Lymph node section stained with H&E, from a whole-slide image of a breast-cancer sentinel node. Magnification about 20×, about 0.25 mm across the frame.
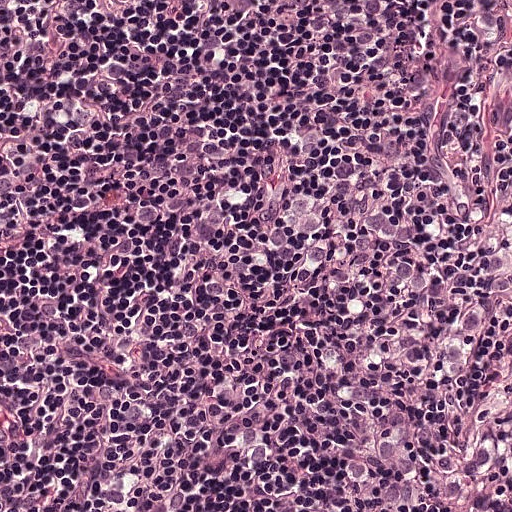
Metastatic tumour is annotated in this field.
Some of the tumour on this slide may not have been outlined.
Tumour region outline (a closed clockwise path, crop pixels): (511, 0), (511, 511), (18, 511), (80, 285), (135, 160), (135, 133), (156, 120), (190, 2).
About 80% of the image area is annotated as tumour.